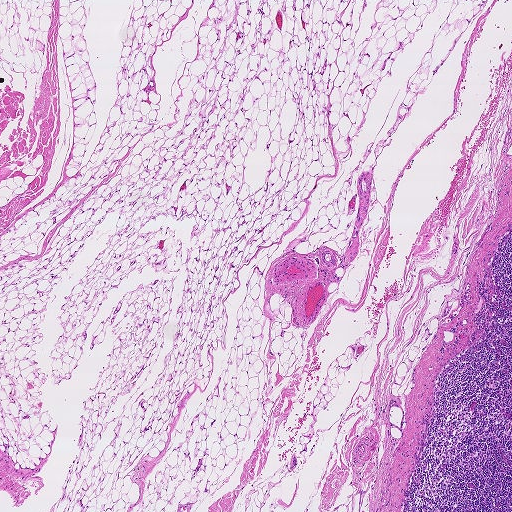
Lymph node section stained with H&E, from a whole-slide image of a breast-cancer sentinel node. Magnification about 2.5×, about 1.9 mm across the frame.